Question: 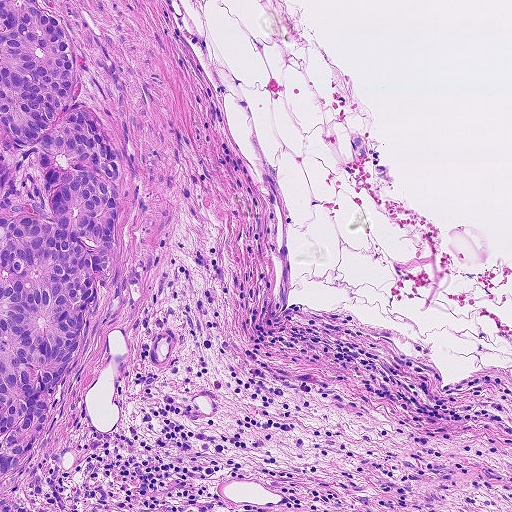
H&E-stained section of a sentinel lymph node (breast cancer), from a whole-slide image, viewed at about 10×: the field is about 0.46 mm across.
Estimate the proportion of this field that is metastatic tumour.

Choices:
 (A) about 10% to 20%
 (B) none: no tumour is outlined
 (C) about 5% or less
 (D) about 50% or more
 (E) about 25% to 45%

Answer: (A) about 10% to 20%
About 15% of the field is tumour.
The outlined metastatic tumour's edge, as a closed clockwise path of 14 points: (0, 0), (37, 0), (60, 20), (76, 58), (72, 103), (106, 118), (120, 174), (120, 220), (77, 375), (48, 401), (42, 439), (10, 488), (33, 511), (0, 511).